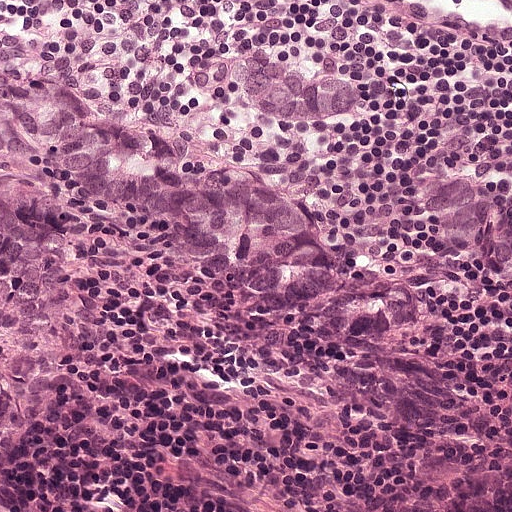
Lymph node section stained with H&E, from a whole-slide image of a breast-cancer sentinel node. Magnification about 20×, about 0.25 mm across the frame.
Boundaries of five metastatic tumour regions, simplified and listed clockwise, largest first: region 1: (0, 57), (93, 104), (132, 104), (198, 125), (300, 216), (366, 259), (409, 316), (404, 346), (338, 350), (178, 272), (159, 248), (52, 177), (2, 170); region 2: (0, 193), (9, 193), (9, 198), (41, 206), (57, 225), (75, 280), (79, 336), (54, 382), (43, 427), (25, 445), (2, 451); region 3: (460, 164), (498, 170), (510, 180), (511, 292), (462, 270), (448, 259), (436, 243), (423, 202), (436, 175); region 4: (261, 50), (292, 60), (302, 76), (314, 72), (334, 81), (352, 78), (360, 81), (363, 89), (361, 108), (340, 119), (314, 122), (302, 127), (278, 126), (252, 114), (233, 94), (236, 62); region 5: (511, 375), (511, 421), (508, 417), (507, 417), (502, 404), (501, 395), (501, 392), (506, 386), (508, 380), (508, 377), (510, 377).
The annotated tumour makes up about 30% of the crop.